This is a crop of a whole-slide image: an H&E-stained breast-cancer sentinel lymph node section at roughly 10× magnification (the crop spans about 0.5 mm).
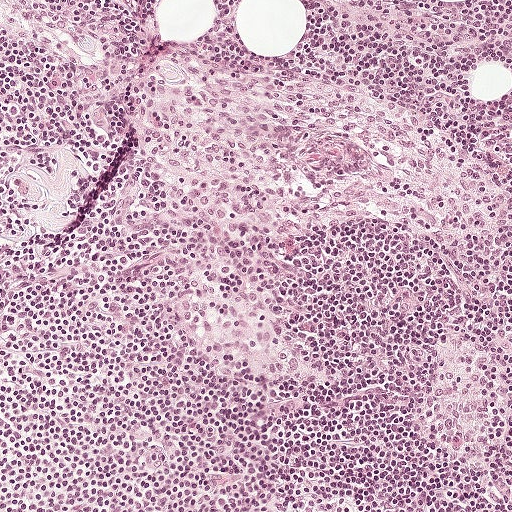
Question: Does this lymph node field contain metastatic tumour?
Answer: No. No metastatic tumour is outlined in this field.